Question: 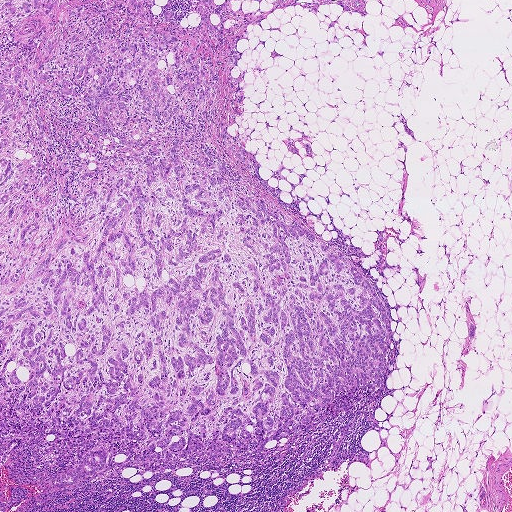
Lymph node section stained with H&E, from a whole-slide image of a breast-cancer sentinel node. Magnification about 2.5×, about 1.9 mm across the frame.
Estimate the proportion of this field that is metastatic tumour.

Choices:
 (A) about 50% or more
 (B) about 5% or less
 (C) none: no tumour is outlined
 (D) about 10% to 20%
 (E) about 25% to 45%

Answer: (A) about 50% or more
About 50% of the field is tumour.
Three metastatic tumour regions, each outlined as a closed clockwise path in crop pixels (x, y), largest first: region 1: (0, 0), (269, 10), (237, 42), (198, 120), (201, 146), (234, 199), (278, 209), (369, 282), (391, 334), (380, 387), (341, 391), (217, 466), (196, 455), (163, 473), (119, 453), (67, 490), (56, 477), (85, 448), (18, 436), (1, 455); region 2: (275, 0), (338, 0), (341, 0), (350, 9), (358, 8), (366, 13), (362, 17), (357, 12), (350, 14), (345, 12), (339, 5), (329, 4), (319, 6), (318, 12), (316, 15), (298, 5), (271, 9); region 3: (233, 144), (241, 146), (244, 149), (246, 158), (246, 162), (242, 162), (238, 160), (231, 150), (230, 147).